This is a crop of a whole-slide image: an H&E-stained breast-cancer sentinel lymph node section at roughly 2.5× magnification (the crop spans about 1.9 mm).
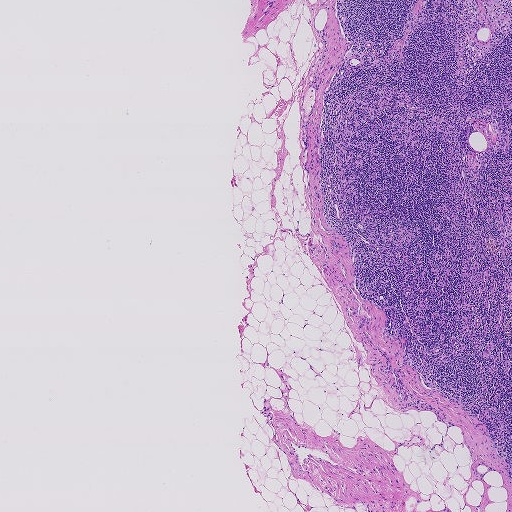
Question: Is any metastatic breast cancer visible in this crop?
Answer: No, this field holds no outlined metastasis.